Image:
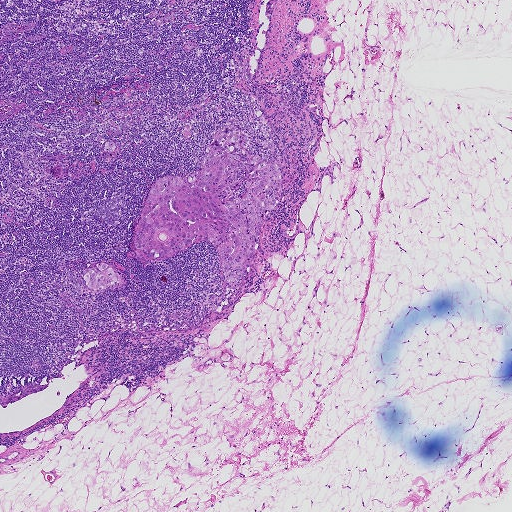
Lymph node section stained with H&E, from a whole-slide image of a breast-cancer sentinel node. Magnification about 2.5×, about 1.9 mm across the frame.
Question:
Trace the edge of each tumour region in this crop, as (x, y) pixel points.
Answer:
Three metastatic tumour regions, each outlined as a closed clockwise path in crop pixels (x, y), largest first: region 1: (229, 124), (238, 128), (244, 147), (280, 171), (281, 187), (277, 202), (264, 219), (258, 260), (236, 288), (228, 286), (218, 256), (207, 240), (154, 261), (135, 255), (133, 234), (154, 181), (164, 176), (194, 173), (207, 146); region 2: (99, 262), (109, 264), (120, 274), (121, 278), (120, 283), (116, 286), (101, 290), (86, 288), (82, 279), (83, 274); region 3: (44, 384), (47, 384), (44, 389), (41, 390), (29, 394), (21, 399), (9, 403), (5, 407), (2, 407), (0, 405), (0, 399), (8, 398), (32, 387).
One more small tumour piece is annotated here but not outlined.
About 5% of this field is tumour.